Question: 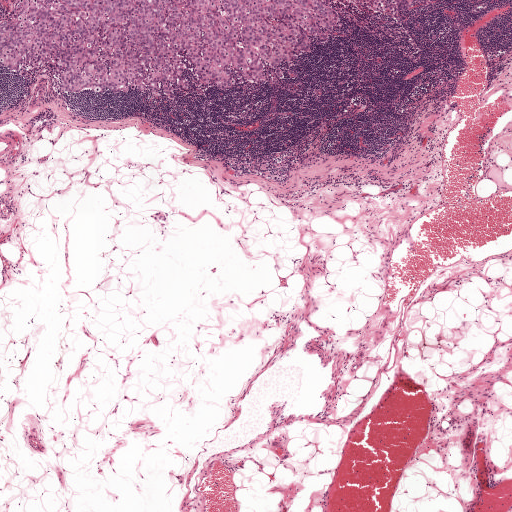
At roughly what magnification is this field shown?

Choices:
 (A) about 10×
 (B) about 20×
 (C) about 2.5×
 (D) about 40×
 (E) about 5×

Answer: (C) about 2.5×
Lymph node section stained with H&E, from a whole-slide image of a breast-cancer sentinel node. Magnification about 2.5×, about 2.0 mm across the frame.
The outlined metastatic tumour's edge, as a closed clockwise path of 12 points: (0, 0), (335, 0), (344, 26), (337, 44), (301, 64), (299, 77), (169, 104), (139, 95), (74, 96), (46, 68), (28, 78), (0, 65).
About 10% of the image area is annotated as tumour.